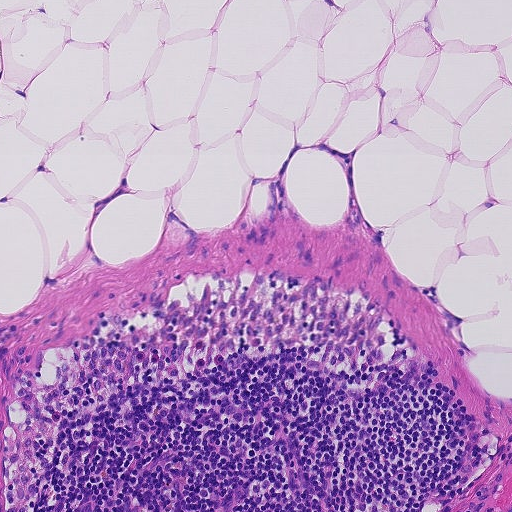
This is a crop of a whole-slide image: an H&E-stained breast-cancer sentinel lymph node section at roughly 10× magnification (the crop spans about 0.46 mm).